Lymph node section stained with H&E, from a whole-slide image of a breast-cancer sentinel node. Magnification about 5×, about 0.93 mm across the frame.
Image:
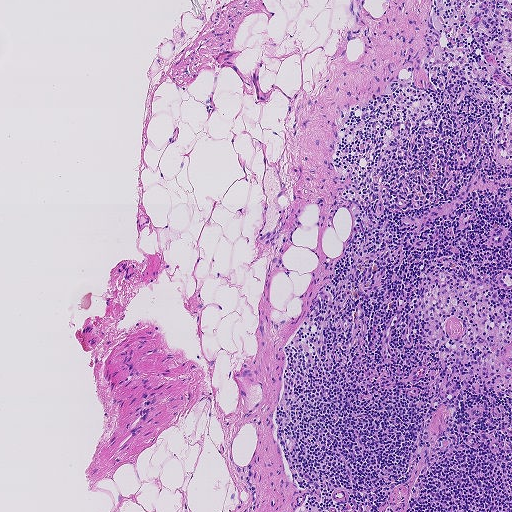
Question:
Is any metastatic breast cancer visible in this crop?
Answer:
No: no metastatic tumour is outlined anywhere in this field.